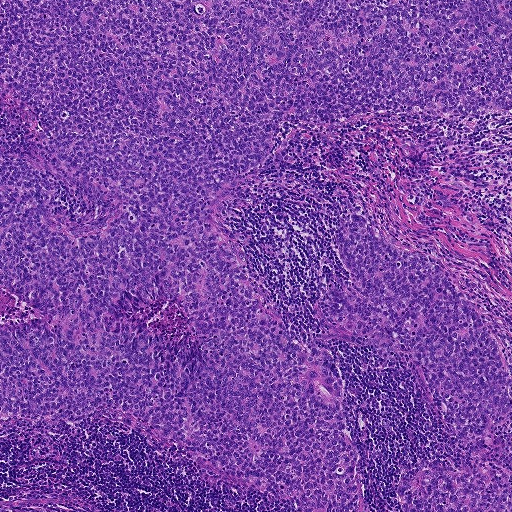
H&E-stained section of a sentinel lymph node (breast cancer), from a whole-slide image, viewed at about 5×: the field is about 0.93 mm across.
Question: Does this lymph node field contain metastatic tumour?
Answer: Yes.
One metastatic tumour region; its boundary, reduced to 22 corners and listed clockwise: (0, 0), (511, 0), (506, 115), (282, 121), (220, 218), (306, 342), (353, 284), (329, 232), (348, 215), (472, 296), (511, 368), (511, 511), (402, 509), (420, 460), (476, 470), (426, 367), (356, 336), (315, 343), (358, 511), (300, 511), (100, 412), (2, 431).
About 70% of this field is tumour.